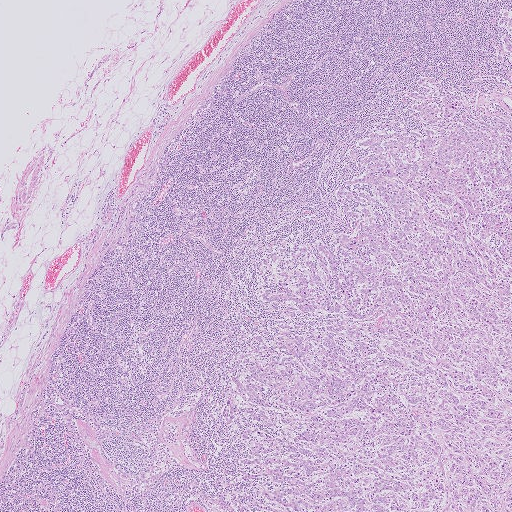
Lymph node section stained with H&E, from a whole-slide image of a breast-cancer sentinel node. Magnification about 2.5×, about 2.0 mm across the frame.
Two metastatic tumour regions, each outlined as a closed clockwise path in crop pixels (x, y), largest first: region 1: (417, 77), (476, 115), (509, 111), (511, 511), (228, 511), (247, 493), (237, 464), (249, 457), (224, 413), (228, 381), (247, 339), (283, 322), (256, 295), (260, 259), (317, 241), (337, 250), (355, 232), (335, 190), (360, 171), (347, 152), (380, 123), (419, 128), (404, 96); region 2: (511, 1), (511, 63), (508, 60), (502, 50), (497, 27), (498, 22), (503, 11).
The annotated tumour makes up about 35% of the crop.